Question: 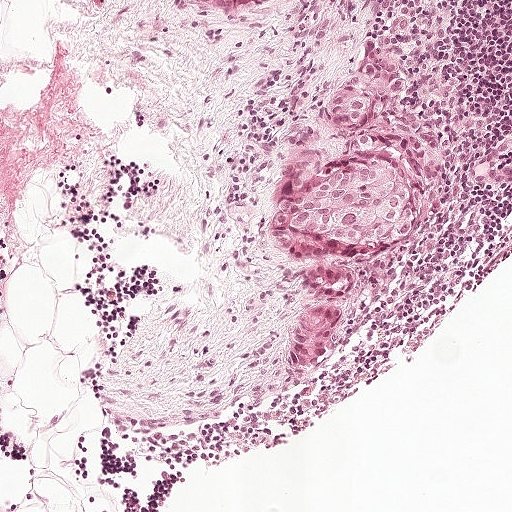
H&E-stained section of a sentinel lymph node (breast cancer), from a whole-slide image, viewed at about 10×: the field is about 0.5 mm across.
Estimate the proportion of this field that is metastatic tumour.

Choices:
 (A) about 25% to 45%
 (B) about 5% or less
 (C) about 50% or more
 (D) about 10% to 20%
 (E) none: no tumour is outlined

Answer: (B) about 5% or less
About 5% of the field is tumour.
Outlines of two tumour regions, largest first (closed clockwise paths, crop pixels): region 1: (374, 158), (404, 162), (411, 175), (420, 236), (400, 252), (346, 265), (310, 266), (264, 254), (256, 235), (266, 202), (302, 186), (316, 172); region 2: (186, 0), (276, 0), (253, 13), (232, 19), (195, 18), (186, 10).